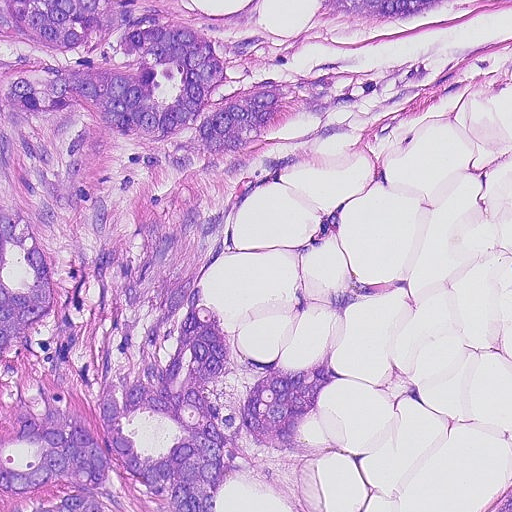
A 0.23-mm field of an H&E-stained sentinel lymph node from a breast-cancer patient (whole-slide image), shown at about 20×.
Question: Where is the metastatic tumour in this field? Give each region's outline as (x, y) pixel points.
Answer: Outlines of four tumour regions, largest first (closed clockwise paths, crop pixels): region 1: (0, 0), (270, 0), (262, 27), (318, 71), (426, 74), (258, 148), (192, 273), (226, 338), (225, 388), (338, 346), (340, 382), (320, 392), (310, 444), (218, 504), (0, 511); region 2: (312, 0), (483, 0), (416, 16), (348, 37), (320, 18); region 3: (511, 485), (511, 511), (476, 511), (488, 505); region 4: (297, 502), (331, 511), (294, 511).
About 55% of this field is tumour.